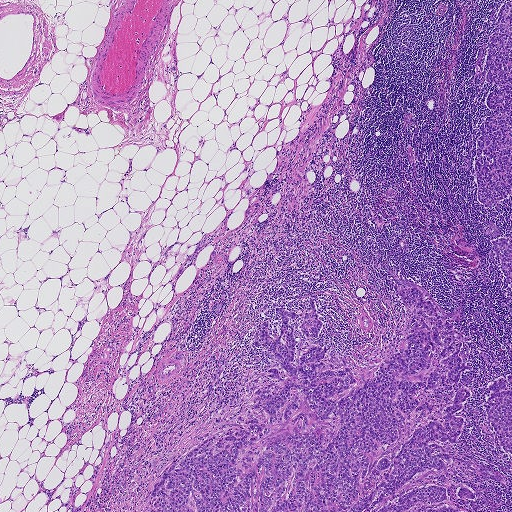
Lymph node section stained with H&E, from a whole-slide image of a breast-cancer sentinel node. Magnification about 2.5×, about 1.9 mm across the frame.
Three metastatic tumour regions, each outlined as a closed clockwise path in crop pixels (x, y), largest first: region 1: (397, 275), (432, 292), (465, 340), (471, 365), (457, 387), (485, 401), (511, 375), (511, 511), (140, 511), (167, 460), (240, 415), (250, 382), (273, 366), (253, 343), (272, 303), (300, 311), (301, 300), (308, 312), (313, 298), (324, 324), (315, 342), (336, 365), (367, 377), (404, 325); region 2: (511, 0), (511, 198), (508, 196), (499, 201), (502, 205), (498, 212), (494, 208), (486, 209), (478, 201), (473, 165), (478, 130), (483, 120), (494, 115), (493, 111), (488, 109), (485, 97), (489, 91), (497, 92), (496, 85), (488, 84), (483, 72), (486, 49), (502, 1); region 3: (489, 219), (505, 236), (511, 236), (511, 290), (497, 265), (492, 263), (488, 257), (488, 252), (492, 247), (491, 238), (485, 235), (484, 231).
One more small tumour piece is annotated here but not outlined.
About 25% of the image area is annotated as tumour.